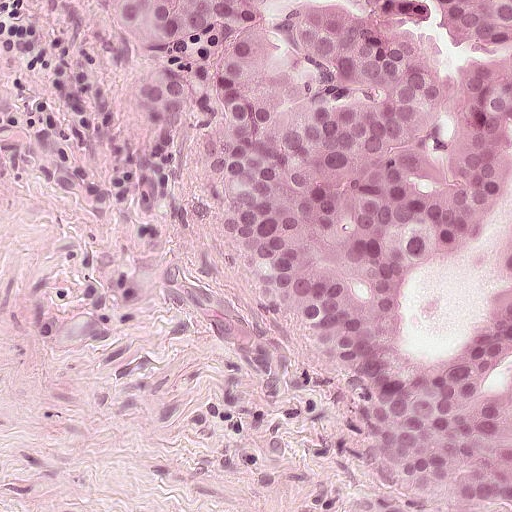
H&E-stained section of a sentinel lymph node (breast cancer), from a whole-slide image, viewed at about 20×: the field is about 0.25 mm across.
Question: Is any metastatic breast cancer visible in this crop?
Answer: Yes.
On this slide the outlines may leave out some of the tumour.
Tumour region outline (a closed clockwise path, crop pixels): (511, 0), (511, 511), (409, 511), (354, 460), (340, 416), (292, 368), (250, 298), (203, 150), (137, 108), (123, 2).
The annotated tumour makes up about 55% of the crop.